H&E-stained section of a sentinel lymph node (breast cancer), from a whole-slide image, viewed at about 20×: the field is about 0.25 mm across.
Question: 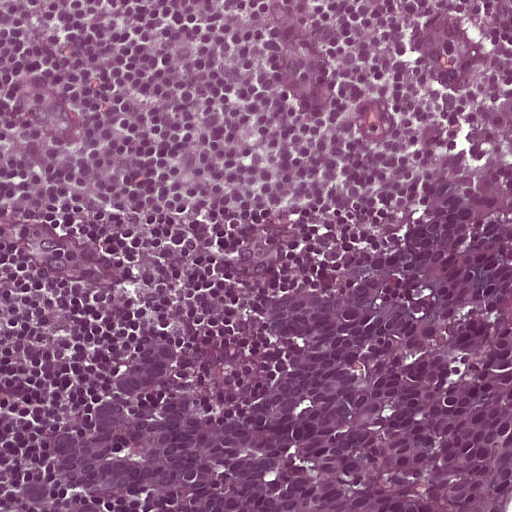
What fraction of the image area is metastatic tumour?

Choices:
 (A) none: no tumour is outlined
 (B) about 10% to 20%
 (C) about 25% to 45%
 (D) about 50% or more
 (E) about 5% or less

Answer: (C) about 25% to 45%
About 40% of the field is tumour.
The outlined metastatic tumour's edge, as a closed clockwise path of 16 points: (511, 71), (511, 511), (14, 511), (1, 498), (2, 464), (20, 438), (149, 330), (179, 318), (186, 385), (208, 412), (271, 375), (258, 300), (334, 274), (364, 241), (415, 214), (429, 175).